Lymph node section stained with H&E, from a whole-slide image of a breast-cancer sentinel node. Magnification about 10×, about 0.46 mm across the frame.
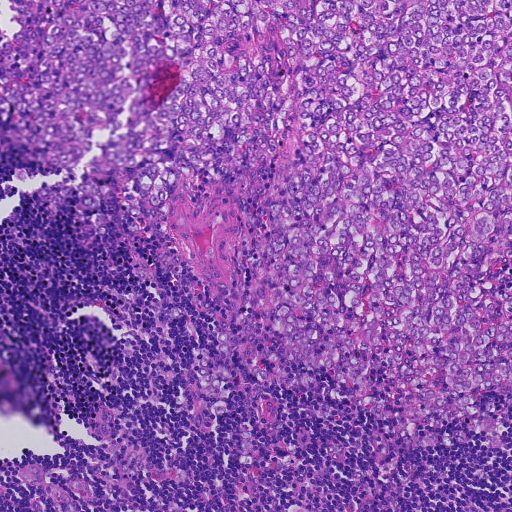
The outlined metastatic tumour's edge, as a closed clockwise path of 21 points: (511, 0), (511, 401), (483, 388), (491, 427), (402, 420), (377, 358), (354, 389), (286, 362), (261, 380), (234, 348), (227, 409), (211, 413), (192, 354), (215, 359), (238, 205), (190, 176), (138, 229), (92, 231), (82, 183), (3, 130), (16, 6).
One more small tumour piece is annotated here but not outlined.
About 60% of this field is tumour.